Question: 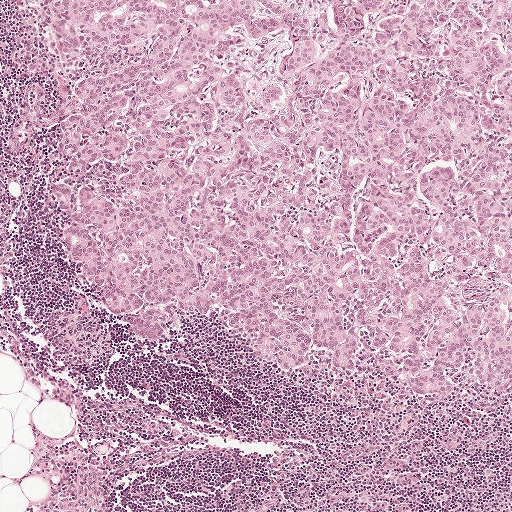
This is a crop of a whole-slide image: an H&E-stained breast-cancer sentinel lymph node section at roughly 5× magnification (the crop spans about 1 mm).
What fraction of the image area is metastatic tumour?

Choices:
 (A) about 25% to 45%
 (B) about 10% to 20%
 (C) none: no tumour is outlined
 (D) about 5% or less
 (E) about 50% or more

Answer: (E) about 50% or more
The outlined metastatic tumour's edge, as a closed clockwise path of 18 points: (32, 0), (511, 0), (511, 394), (419, 398), (383, 352), (362, 374), (326, 358), (285, 374), (197, 314), (136, 338), (68, 262), (61, 125), (6, 147), (24, 89), (41, 88), (42, 115), (59, 102), (59, 48).
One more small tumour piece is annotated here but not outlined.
About 60% of the field is tumour.